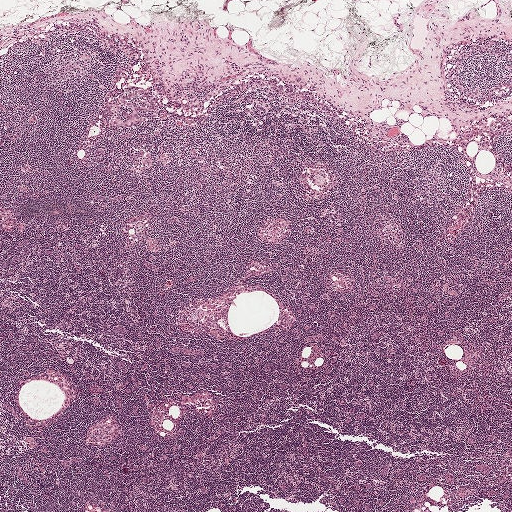
This is a crop of a whole-slide image: an H&E-stained breast-cancer sentinel lymph node section at roughly 2.5× magnification (the crop spans about 2.0 mm).
One metastatic tumour region; its boundary, reduced to 17 corners and listed clockwise: (123, 95), (131, 95), (134, 104), (149, 109), (139, 110), (140, 115), (148, 117), (148, 119), (142, 124), (131, 126), (123, 125), (115, 126), (110, 124), (110, 115), (106, 105), (114, 100), (119, 100).
The annotated tumour makes up under 5% of the crop.